A 1-mm field of an H&E-stained sentinel lymph node from a breast-cancer patient (whole-slide image), shown at about 5×.
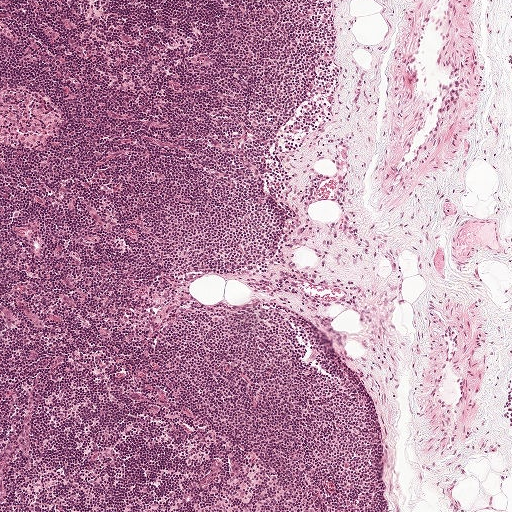
Question: Does this lymph node field contain metastatic tumour?
Answer: No. No metastatic tumour is outlined in this field.